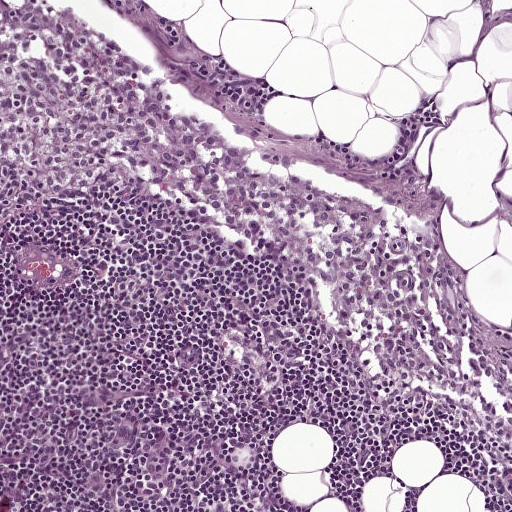
H&E-stained section of a sentinel lymph node (breast cancer), from a whole-slide image, viewed at about 10×: the field is about 0.5 mm across.